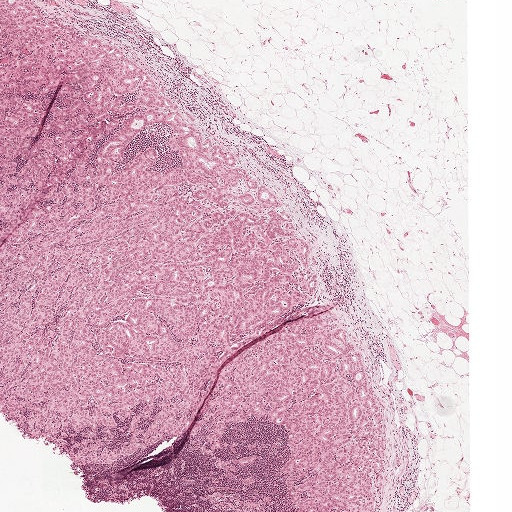
This is a crop of a whole-slide image: an H&E-stained breast-cancer sentinel lymph node section at roughly 2.5× magnification (the crop spans about 2.0 mm).
Metastatic tumour is annotated in this field.
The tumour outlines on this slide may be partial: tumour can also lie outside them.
Outlines of two tumour regions, largest first (closed clockwise paths, crop pixels): region 1: (139, 111), (177, 111), (272, 187), (298, 237), (315, 244), (319, 288), (208, 360), (160, 441), (75, 465), (0, 410), (0, 257), (91, 158), (124, 166), (154, 148), (151, 169), (181, 166), (166, 124), (138, 134), (117, 160), (96, 151); region 2: (319, 319), (349, 335), (378, 399), (382, 452), (375, 511), (295, 511), (284, 475), (286, 433), (241, 402), (246, 376), (265, 346).
The annotated tumour makes up about 35% of the crop.